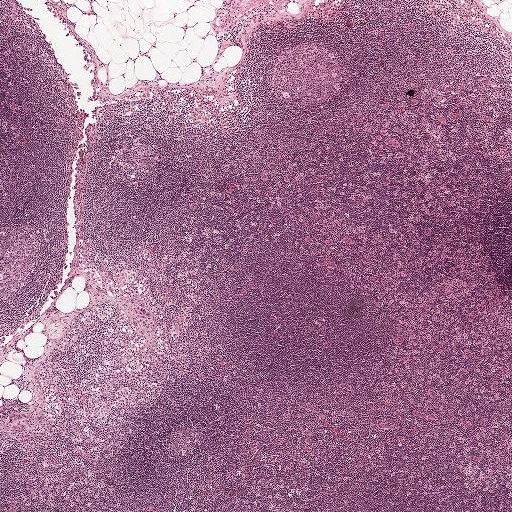
This is a crop of a whole-slide image: an H&E-stained breast-cancer sentinel lymph node section at roughly 2.5× magnification (the crop spans about 2.0 mm).
Question: Which parts of this field are metastatic tumour?
Answer: Boundaries of two metastatic tumour regions, simplified and listed clockwise, largest first: region 1: (135, 304), (140, 305), (153, 314), (154, 324), (152, 332), (146, 333), (139, 329), (131, 314); region 2: (10, 414), (20, 414), (30, 416), (31, 418), (31, 425), (19, 432), (6, 430), (4, 424).
The annotated tumour makes up under 5% of the crop.